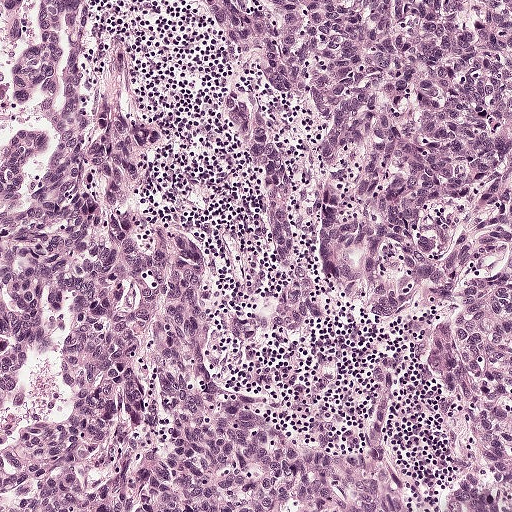
This is a crop of a whole-slide image: an H&E-stained breast-cancer sentinel lymph node section at roughly 10× magnification (the crop spans about 0.5 mm).
Question: Does this lymph node field contain metastatic tumour?
Answer: Yes.
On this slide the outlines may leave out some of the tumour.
Metastatic tumour outline, simplified to 9 points and listed clockwise in crop pixels (x, y): (511, 0), (511, 248), (411, 316), (356, 330), (281, 330), (258, 265), (253, 198), (204, 86), (202, 2).
The annotated tumour makes up about 35% of the crop.